H&E-stained section of a sentinel lymph node (breast cancer), from a whole-slide image, viewed at about 10×: the field is about 0.5 mm across.
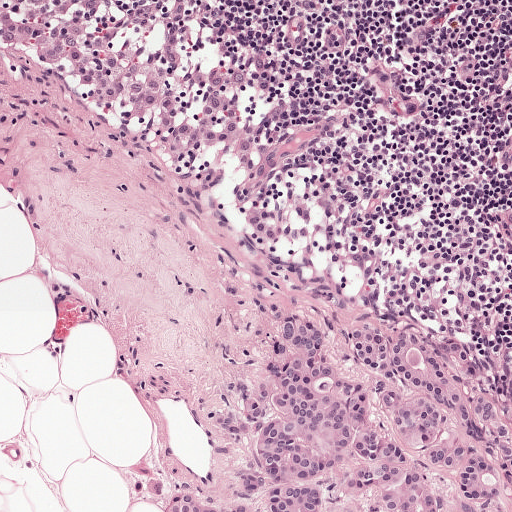
Question: Describe where the metastatic carcinoma lies in this crop.
Answer: Two metastatic tumour regions, each outlined as a closed clockwise path in crop pixels (x, y), largest first: region 1: (289, 312), (318, 326), (340, 374), (364, 381), (378, 430), (443, 494), (440, 511), (388, 511), (377, 488), (346, 494), (346, 478), (372, 460), (351, 446), (346, 460), (303, 485), (321, 492), (320, 511), (268, 511), (266, 496), (282, 486), (273, 484), (253, 494), (254, 511), (165, 511), (147, 481), (160, 478), (173, 490), (231, 502), (237, 485), (262, 468), (258, 441), (212, 415), (236, 408), (230, 391), (240, 380), (277, 410), (272, 388), (286, 362), (273, 345); region 2: (368, 319), (402, 321), (467, 347), (487, 397), (511, 434), (511, 502), (504, 499), (503, 483), (486, 511), (463, 511), (464, 504), (455, 489), (457, 472), (432, 468), (399, 438), (372, 372), (351, 344), (352, 326).
About 15% of this field is tumour.